Question: 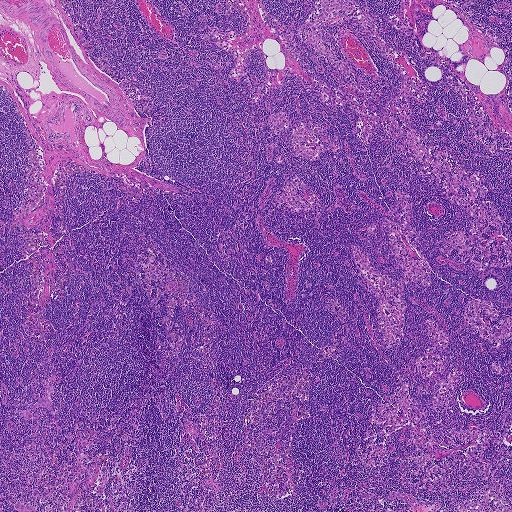
At roughly what magnification is this field shown?

Choices:
 (A) about 5×
 (B) about 2.5×
 (C) about 10×
 (D) about 40×
 (E) about 20×

Answer: (B) about 2.5×
Lymph node section stained with H&E, from a whole-slide image of a breast-cancer sentinel node. Magnification about 2.5×, about 1.9 mm across the frame.